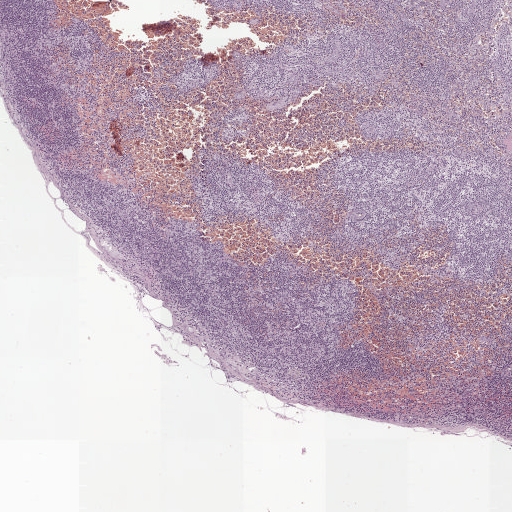
Lymph node section stained with H&E, from a whole-slide image of a breast-cancer sentinel node. Magnification about 2.5×, about 2.0 mm across the frame.